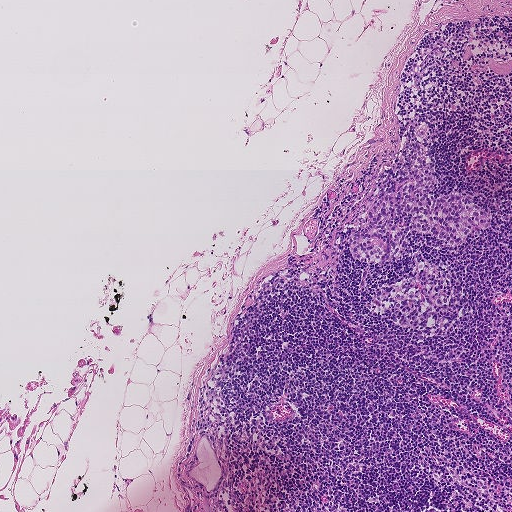
A 0.93-mm field of an H&E-stained sentinel lymph node from a breast-cancer patient (whole-slide image), shown at about 5×.
Question: Trace the edge of each tumour region in this crop, as (x, y) pixel points.
Answer: Tumour region outline (a closed clockwise path, crop pixels): (418, 142), (437, 161), (434, 171), (445, 176), (429, 193), (434, 198), (456, 191), (471, 195), (492, 215), (490, 226), (484, 235), (469, 233), (450, 247), (430, 234), (411, 230), (401, 258), (382, 265), (354, 260), (348, 240), (352, 229), (362, 230), (372, 204), (410, 180), (399, 170).
Tumour covers about 5% of the frame.